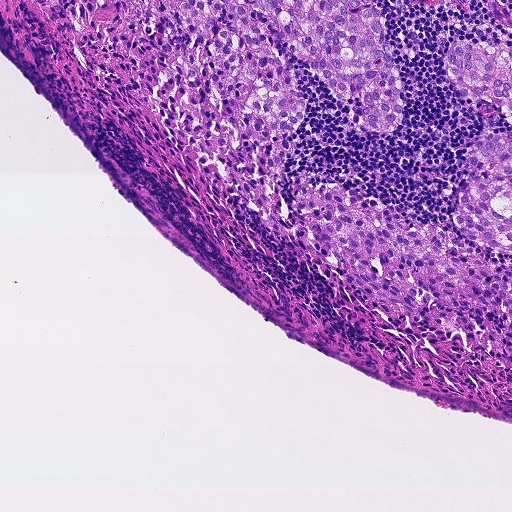
H&E-stained section of a sentinel lymph node (breast cancer), from a whole-slide image, viewed at about 10×: the field is about 0.46 mm across.
Metastatic tumour is annotated in this field.
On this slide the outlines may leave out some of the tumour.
Outlines of three tumour regions, largest first (closed clockwise paths, crop pixels): region 1: (138, 0), (378, 0), (404, 112), (402, 129), (384, 134), (353, 118), (295, 48), (260, 22), (309, 105), (278, 226), (177, 144), (154, 92), (163, 76), (196, 58), (202, 41); region 2: (312, 184), (332, 184), (368, 206), (446, 224), (508, 274), (511, 383), (356, 314), (309, 257), (298, 198); region 3: (488, 44), (510, 48), (511, 259), (473, 243), (458, 230), (452, 212), (466, 174), (467, 154), (479, 138), (498, 133), (506, 135), (491, 98), (453, 84), (443, 66), (448, 48).
About 25% of the image area is annotated as tumour.